Question: 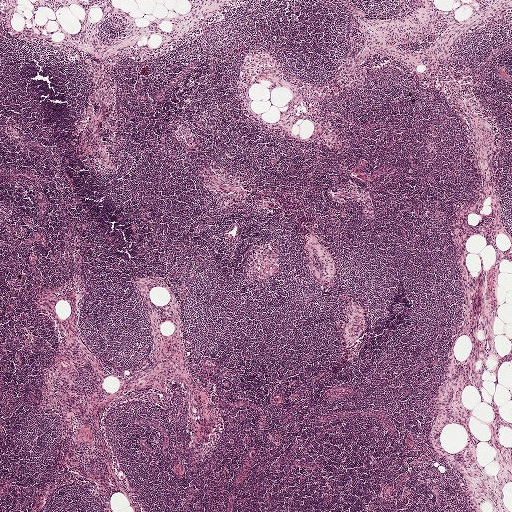
Which magnification is this H&E lymph node field most likely shown at?

Choices:
 (A) about 10×
 (B) about 40×
 (C) about 20×
 (D) about 2.5×
 (E) about 5×

Answer: (D) about 2.5×
A 2.0-mm field of an H&E-stained sentinel lymph node from a breast-cancer patient (whole-slide image), shown at about 2.5×.